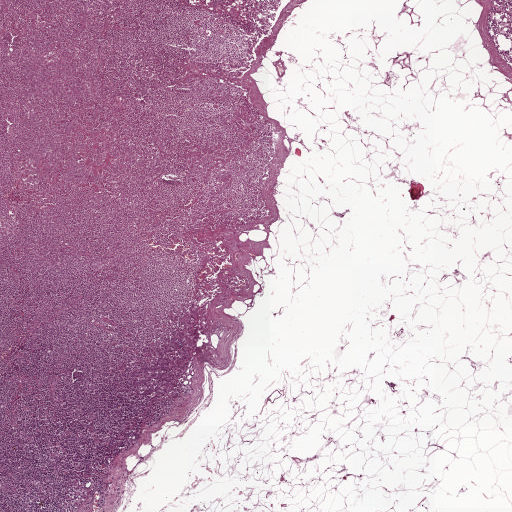
H&E-stained section of a sentinel lymph node (breast cancer), from a whole-slide image, viewed at about 2.5×: the field is about 2.0 mm across.
Question: Trace the edge of each tumour region in this crop, as (x, y) pixel points.
Answer: The outlined metastatic tumour's edge, as a closed clockwise path of 23 points: (189, 303), (206, 305), (206, 329), (207, 335), (200, 335), (186, 373), (186, 387), (182, 386), (166, 401), (168, 407), (165, 415), (161, 414), (159, 401), (152, 404), (145, 400), (132, 400), (125, 377), (144, 347), (155, 341), (168, 340), (176, 326), (176, 318), (187, 311).
Under 5% of the image area is annotated as tumour.